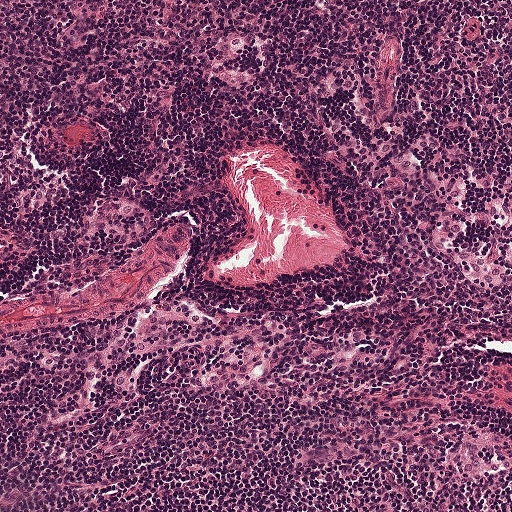
This is a crop of a whole-slide image: an H&E-stained breast-cancer sentinel lymph node section at roughly 10× magnification (the crop spans about 0.5 mm).
Question: Is any metastatic breast cancer visible in this crop?
Answer: No. No metastatic tumour is outlined in this field.